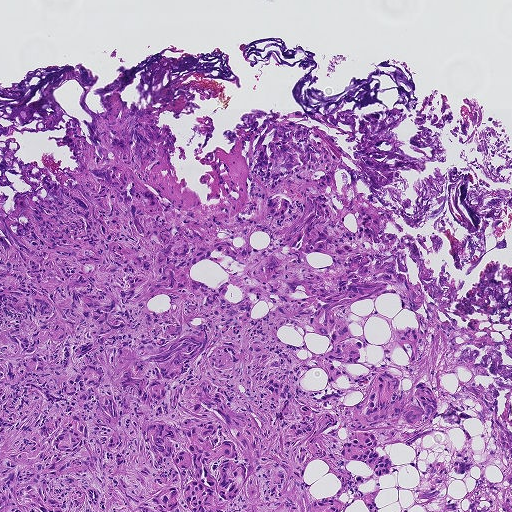
This is a crop of a whole-slide image: an H&E-stained breast-cancer sentinel lymph node section at roughly 5× magnification (the crop spans about 0.93 mm).
Three metastatic tumour regions, each outlined as a closed clockwise path in crop pixels (x, y), largest first: region 1: (274, 115), (330, 140), (340, 219), (353, 197), (399, 237), (430, 334), (394, 336), (417, 328), (394, 294), (354, 302), (360, 360), (338, 404), (384, 369), (473, 415), (375, 449), (395, 467), (375, 509), (0, 511), (2, 222), (110, 160), (226, 217); region 2: (461, 452), (467, 456), (470, 462), (470, 470), (464, 474), (449, 472), (446, 486), (440, 491), (407, 508), (408, 511), (399, 511), (401, 508), (408, 506), (413, 500), (414, 493), (408, 488), (420, 482), (422, 475), (431, 464), (445, 463), (451, 460), (454, 454); region 3: (478, 502), (492, 506), (497, 511), (458, 511), (465, 509), (471, 505).
The annotated tumour makes up about 50% of the crop.